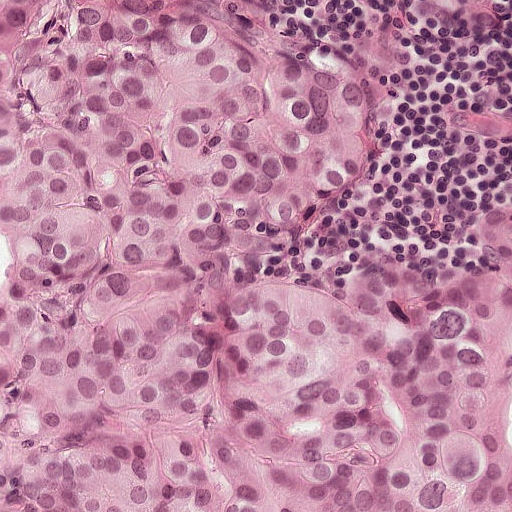
Lymph node section stained with H&E, from a whole-slide image of a breast-cancer sentinel node. Magnification about 20×, about 0.25 mm across the frame.
This field holds annotated metastatic tumour.
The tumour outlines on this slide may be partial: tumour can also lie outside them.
The outlined metastatic tumour's edge, as a closed clockwise path of 16 points: (0, 0), (276, 0), (296, 32), (354, 66), (380, 122), (372, 179), (338, 219), (260, 271), (342, 292), (363, 260), (456, 266), (479, 248), (481, 216), (510, 203), (511, 511), (0, 511).
About 85% of the image area is annotated as tumour.